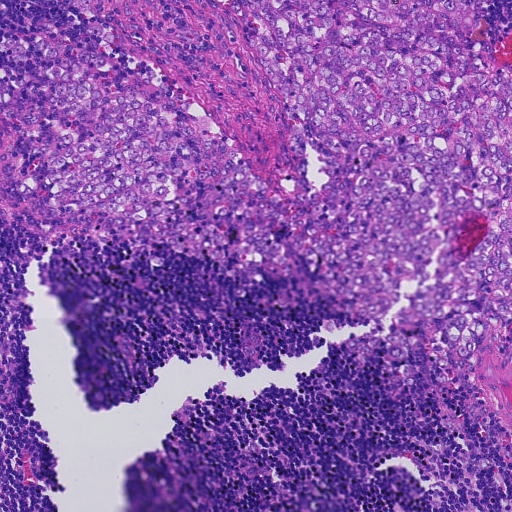
A 0.46-mm field of an H&E-stained sentinel lymph node from a breast-cancer patient (whole-slide image), shown at about 10×.
Metastatic tumour outline, simplified to 21 points and listed clockwise in crop pixels (x, y): (511, 0), (511, 326), (498, 327), (446, 380), (400, 382), (390, 334), (322, 291), (311, 264), (61, 234), (39, 213), (42, 153), (60, 128), (6, 117), (18, 89), (0, 47), (11, 34), (160, 71), (282, 192), (326, 187), (324, 157), (219, 2).
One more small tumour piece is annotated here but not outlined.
Tumour covers about 45% of the frame.